Image:
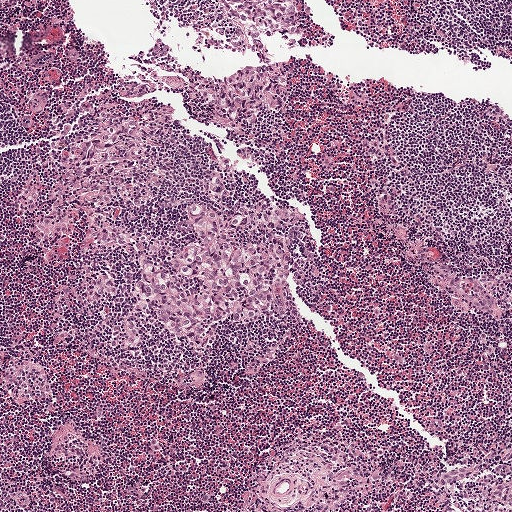
This is a crop of a whole-slide image: an H&E-stained breast-cancer sentinel lymph node section at roughly 5× magnification (the crop spans about 1 mm).
Question:
Is any metastatic breast cancer visible in this crop?
Answer:
Yes.
Four metastatic tumour regions, each outlined as a closed clockwise path in crop pixels (x, y), largest first: region 1: (218, 176), (232, 213), (293, 208), (309, 219), (292, 231), (293, 270), (278, 275), (273, 311), (249, 323), (217, 320), (206, 347), (154, 315), (144, 317), (142, 343), (130, 341), (147, 285), (143, 258), (173, 268), (186, 248), (201, 246), (192, 205), (221, 213), (213, 184); region 2: (92, 109), (128, 118), (139, 162), (153, 171), (150, 192), (133, 204), (102, 203), (97, 214), (143, 238), (145, 252), (108, 244), (72, 251), (84, 221), (79, 206), (61, 228), (30, 230), (34, 212), (13, 195), (22, 178), (30, 175), (37, 190), (46, 186), (71, 158); region 3: (304, 0), (314, 17), (315, 28), (313, 35), (302, 42), (279, 43), (200, 19), (165, 1); region 4: (285, 65), (288, 74), (282, 98), (284, 105), (282, 112), (260, 110), (254, 119), (242, 125), (224, 124), (216, 110), (197, 90), (198, 86), (204, 83), (232, 78), (243, 69), (262, 70).
About 10% of the image area is annotated as tumour.